This is a crop of a whole-slide image: an H&E-stained breast-cancer sentinel lymph node section at roughly 5× magnification (the crop spans about 1 mm).
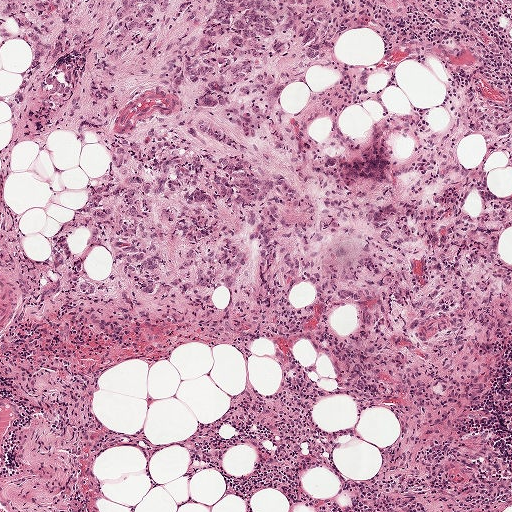
The outlined metastatic tumour's edge, as a closed clockwise path of 20 points: (342, 0), (371, 46), (456, 87), (511, 144), (501, 317), (468, 335), (405, 343), (288, 301), (231, 312), (207, 333), (87, 328), (66, 294), (66, 271), (126, 215), (125, 183), (102, 158), (42, 137), (48, 59), (18, 36), (17, 2).
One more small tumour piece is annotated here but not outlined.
The annotated tumour makes up about 50% of the crop.